Question: 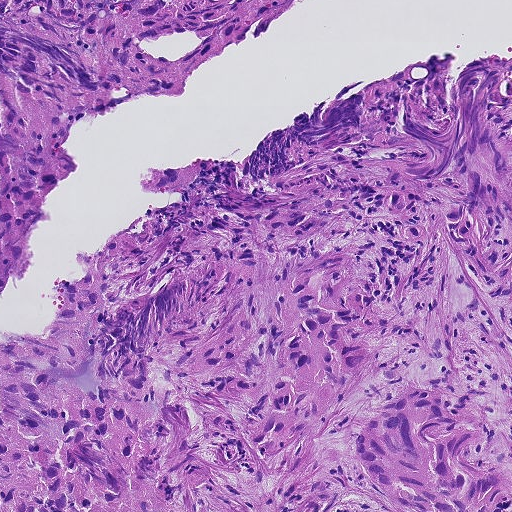
H&E-stained section of a sentinel lymph node (breast cancer), from a whole-slide image, viewed at about 10×: the field is about 0.46 mm across.
About how much of this crop is taken up by metastatic carcinoma?

Choices:
 (A) about 50% or more
 (B) none: no tumour is outlined
 (C) about 25% to 45%
 (D) about 5% or less
 (E) about 10% to 20%

Answer: (A) about 50% or more
About 80% of the field is tumour.
Boundaries of two metastatic tumour regions, simplified and listed clockwise, largest first: region 1: (455, 56), (446, 95), (470, 63), (506, 57), (511, 511), (0, 511), (0, 342), (51, 327), (56, 285), (83, 272), (78, 251), (92, 254), (129, 220), (179, 196), (137, 190), (140, 172), (238, 160), (362, 79), (351, 92); region 2: (0, 0), (310, 0), (263, 35), (191, 70), (177, 95), (118, 103), (71, 132), (66, 151), (78, 170), (51, 196), (44, 207), (52, 219), (38, 223), (29, 258), (0, 292).